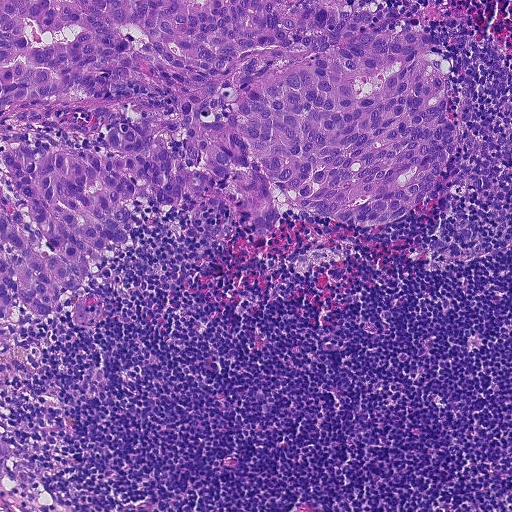
A 0.46-mm field of an H&E-stained sentinel lymph node from a breast-cancer patient (whole-slide image), shown at about 10×.
Two metastatic tumour regions, each outlined as a closed clockwise path in crop pixels (x, y), largest first: region 1: (0, 0), (372, 0), (364, 33), (428, 30), (453, 62), (444, 109), (456, 139), (414, 208), (370, 228), (284, 211), (265, 236), (184, 192), (158, 208), (134, 195), (125, 249), (79, 290), (105, 312), (79, 327), (76, 290), (43, 319), (16, 294), (7, 325), (43, 355), (6, 380); region 2: (0, 436), (10, 443), (18, 458), (34, 467), (30, 486), (0, 491).
The annotated tumour makes up about 40% of the crop.